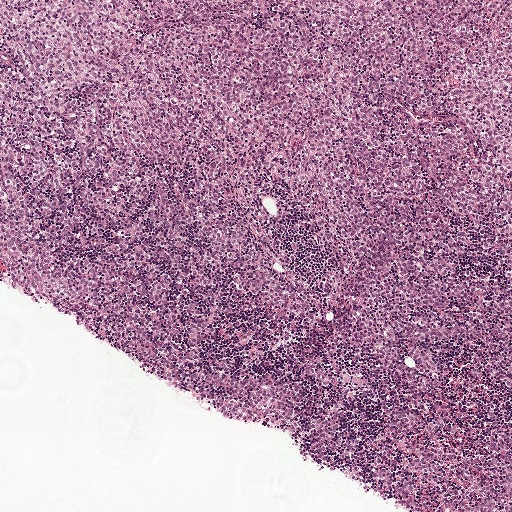
A 1-mm field of an H&E-stained sentinel lymph node from a breast-cancer patient (whole-slide image), shown at about 5×.
This field holds annotated metastatic tumour.
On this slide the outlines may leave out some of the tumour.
The outlined metastatic tumour's edge, as a closed clockwise path of 6 points: (0, 0), (511, 0), (511, 511), (382, 511), (194, 381), (2, 284).
About 80% of the image area is annotated as tumour.